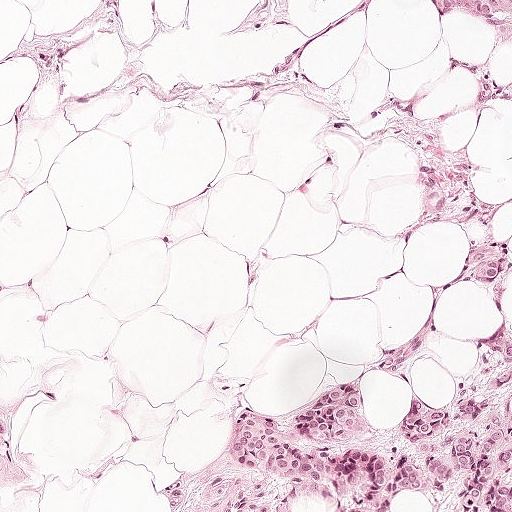
A 0.5-mm field of an H&E-stained sentinel lymph node from a breast-cancer patient (whole-slide image), shown at about 10×.
Outlines of four tumour regions, largest first (closed clockwise paths, crop pixels): region 1: (510, 322), (511, 511), (437, 511), (436, 502), (408, 495), (400, 511), (185, 511), (207, 466), (238, 437), (244, 421), (272, 408), (341, 397), (437, 325), (428, 356), (380, 388), (378, 408), (400, 421), (420, 406), (448, 408), (459, 373), (481, 373), (488, 336); region 2: (420, 0), (511, 0), (511, 115), (508, 115), (498, 98), (488, 94), (483, 83), (483, 57), (490, 35), (490, 26), (481, 22), (461, 22), (439, 8); region 3: (497, 260), (511, 260), (511, 275), (496, 286), (482, 283), (480, 282), (491, 265); region 4: (365, 0), (382, 0), (372, 4), (371, 6), (367, 6), (367, 7), (365, 7).
About 15% of the image area is annotated as tumour.